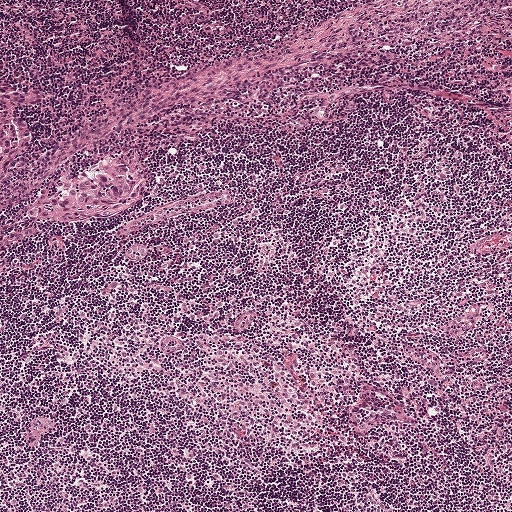
H&E-stained section of a sentinel lymph node (breast cancer), from a whole-slide image, viewed at about 5×: the field is about 1 mm across.
Two metastatic tumour regions, each outlined as a closed clockwise path in crop pixels (x, y), largest first: region 1: (118, 148), (132, 150), (144, 195), (120, 215), (106, 218), (38, 222), (21, 218), (20, 205), (25, 196), (57, 172), (95, 165), (98, 157); region 2: (0, 80), (34, 88), (37, 90), (38, 97), (38, 100), (34, 101), (22, 100), (23, 115), (29, 134), (28, 150), (20, 162), (1, 172).
Tumour covers about 5% of the frame.